Lymph node section stained with H&E, from a whole-slide image of a breast-cancer sentinel node. Magnification about 2.5×, about 2.0 mm across the frame.
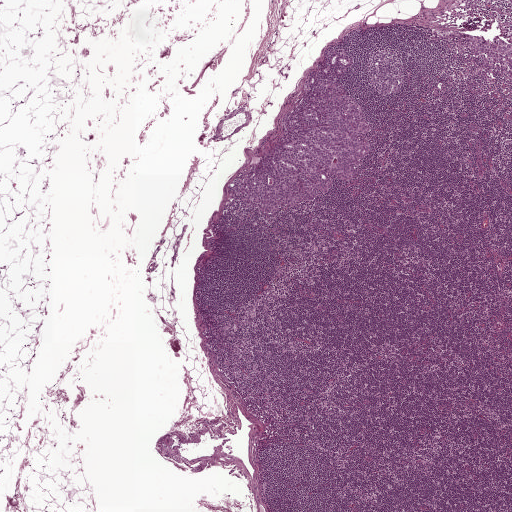
Question: Describe where the metastatic carcinoma lies in this crop.
Answer: Two metastatic tumour regions, each outlined as a closed clockwise path in crop pixels (x, y), largest first: region 1: (341, 48), (354, 58), (345, 77), (338, 79), (362, 102), (371, 125), (370, 152), (360, 174), (348, 182), (328, 173), (334, 186), (327, 194), (280, 213), (270, 216), (242, 209), (229, 215), (223, 206), (229, 183), (263, 164), (283, 134), (284, 116), (296, 108), (307, 75), (329, 49); region 2: (436, 29), (445, 31), (453, 29), (472, 34), (481, 34), (489, 40), (497, 35), (511, 43), (511, 79), (495, 72), (486, 74), (477, 58), (460, 54), (449, 42), (433, 33).
About 5% of this field is tumour.